A 0.25-mm field of an H&E-stained sentinel lymph node from a breast-cancer patient (whole-slide image), shown at about 20×.
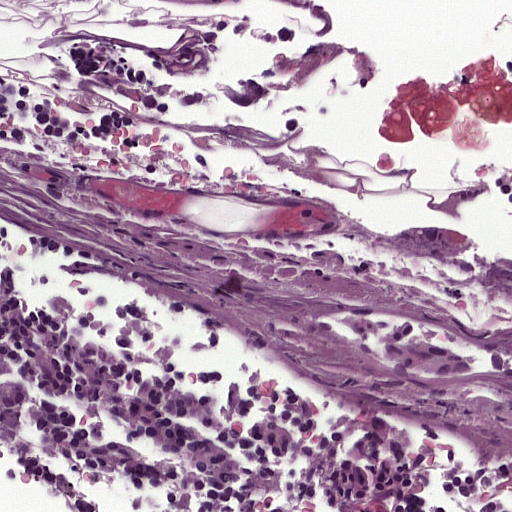
Outlines of two tumour regions, largest first (closed clockwise paths, crop pixels): region 1: (392, 324), (462, 333), (499, 358), (460, 384), (414, 378), (371, 364); region 2: (0, 376), (31, 378), (41, 398), (20, 433), (0, 425).
Tumour covers about 5% of the frame.